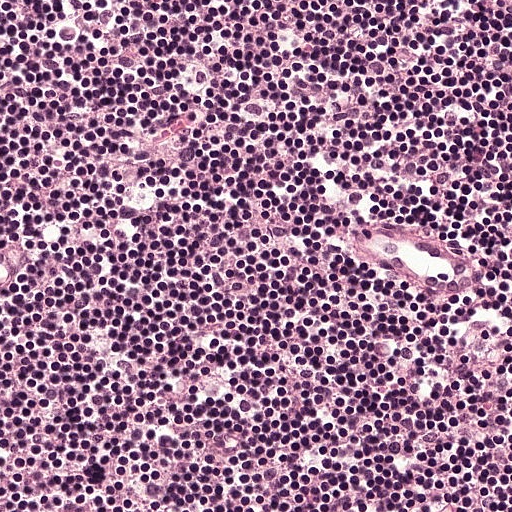
H&E-stained section of a sentinel lymph node (breast cancer), from a whole-slide image, viewed at about 20×: the field is about 0.25 mm across.
Question: Is any metastatic breast cancer visible in this crop?
Answer: No, this field holds no outlined metastasis.